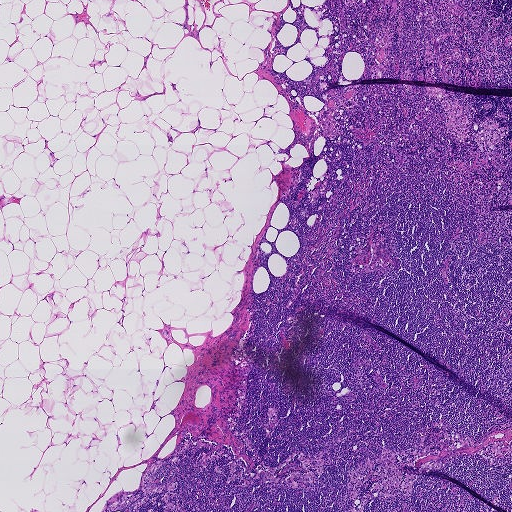
H&E-stained section of a sentinel lymph node (breast cancer), from a whole-slide image, viewed at about 2.5×: the field is about 1.9 mm across.